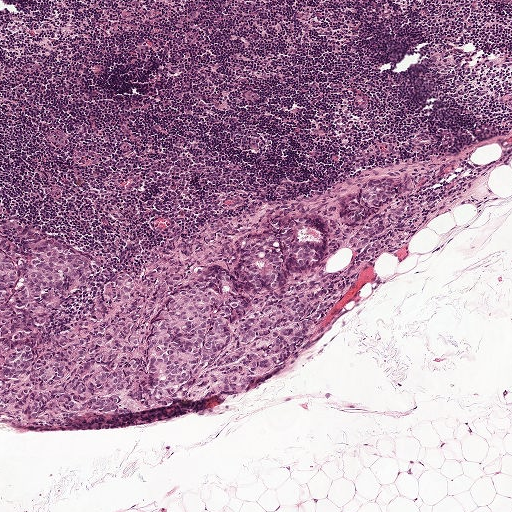
A 1-mm field of an H&E-stained sentinel lymph node from a breast-cancer patient (whole-slide image), shown at about 5×.
Metastatic tumour outline, simplified to 23 points and listed clockwise in crop pixels (x, y): (370, 180), (400, 181), (406, 201), (380, 248), (363, 254), (349, 242), (324, 262), (333, 276), (357, 269), (264, 373), (122, 412), (9, 416), (0, 207), (99, 261), (45, 330), (54, 337), (114, 279), (212, 224), (250, 228), (283, 205), (307, 209), (329, 238), (342, 199).
Tumour covers about 20% of the frame.